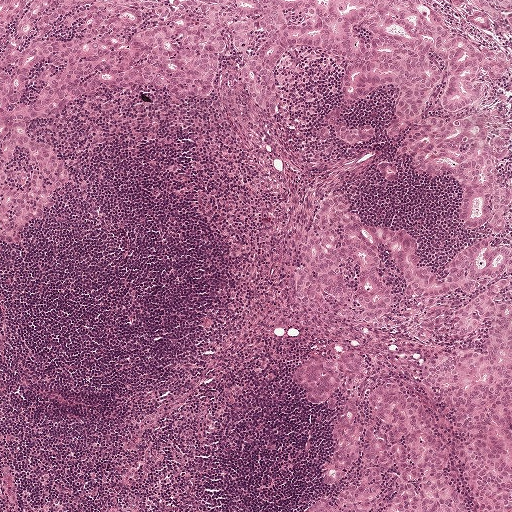
Lymph node section stained with H&E, from a whole-slide image of a breast-cancer sentinel node. Magnification about 5×, about 1 mm across the frame.
This field holds annotated metastatic tumour.
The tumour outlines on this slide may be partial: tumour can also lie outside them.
Tumour region outline (a closed clockwise path, crop pixels): (236, 0), (431, 0), (450, 30), (502, 51), (507, 70), (492, 81), (479, 69), (473, 103), (442, 110), (448, 65), (432, 53), (431, 58), (443, 78), (418, 116), (398, 121), (397, 86), (344, 98), (337, 55), (292, 48), (278, 62), (269, 116), (242, 78), (229, 28).
About 10% of the image area is annotated as tumour.